Lymph node section stained with H&E, from a whole-slide image of a breast-cancer sentinel node. Magnification about 5×, about 1 mm across the frame.
Question: 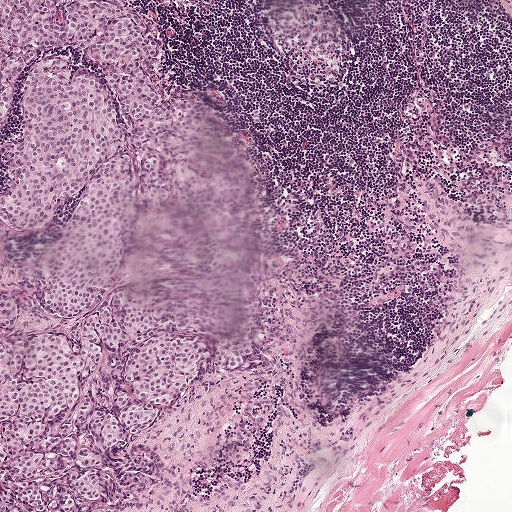
Estimate the proportion of this field that is metastatic tumour.

Choices:
 (A) about 10% to 20%
 (B) about 50% or more
 (C) about 5% or less
 (D) about 25% to 45%
 (E) none: no tumour is outlined

Answer: (D) about 25% to 45%
About 40% of the field is tumour.
Metastatic tumour outline, simplified to 13 points and listed clockwise in crop pixels (x, y): (0, 0), (141, 0), (180, 76), (217, 105), (242, 145), (279, 256), (263, 346), (174, 392), (142, 435), (164, 459), (161, 481), (100, 511), (0, 511).